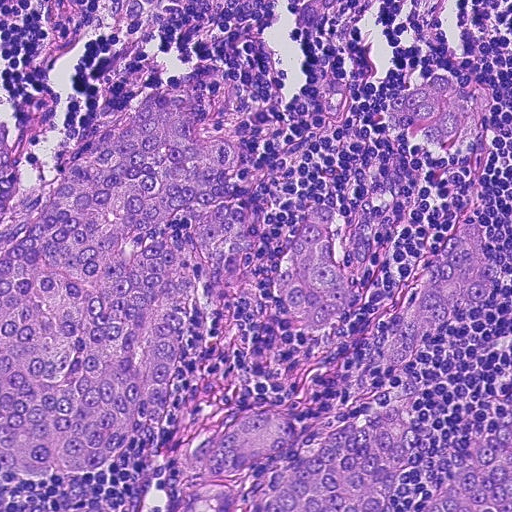
This is a crop of a whole-slide image: an H&E-stained breast-cancer sentinel lymph node section at roughly 20× magnification (the crop spans about 0.23 mm).
Boundaries of eight metastatic tumour regions, simplified and listed clockwise, largest first: region 1: (186, 74), (196, 103), (186, 129), (233, 150), (230, 177), (255, 224), (250, 280), (217, 302), (195, 279), (178, 308), (186, 320), (156, 426), (85, 471), (31, 478), (8, 467), (0, 225), (150, 90); region 2: (414, 388), (415, 436), (387, 511), (256, 511), (268, 490), (342, 428); region 3: (471, 205), (476, 228), (492, 266), (495, 288), (484, 304), (446, 322), (429, 334), (404, 367), (383, 367), (373, 350), (383, 332), (429, 273), (458, 220); region 4: (254, 410), (276, 410), (297, 415), (298, 436), (245, 474), (224, 476), (236, 484), (240, 505), (238, 511), (174, 511), (195, 473), (184, 454), (200, 438); region 5: (314, 202), (334, 203), (336, 222), (332, 244), (336, 264), (353, 276), (353, 295), (346, 314), (330, 326), (311, 334), (296, 323), (275, 290), (276, 269); region 6: (432, 70), (471, 83), (490, 83), (490, 103), (483, 122), (454, 151), (434, 151), (388, 122), (384, 103), (396, 86); region 7: (511, 401), (511, 511), (417, 511), (442, 478), (474, 452); region 8: (3, 120), (8, 122), (8, 142), (13, 148), (18, 162), (18, 176), (16, 189), (0, 221), (0, 121).
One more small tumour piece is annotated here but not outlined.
About 40% of this field is tumour.